Question: 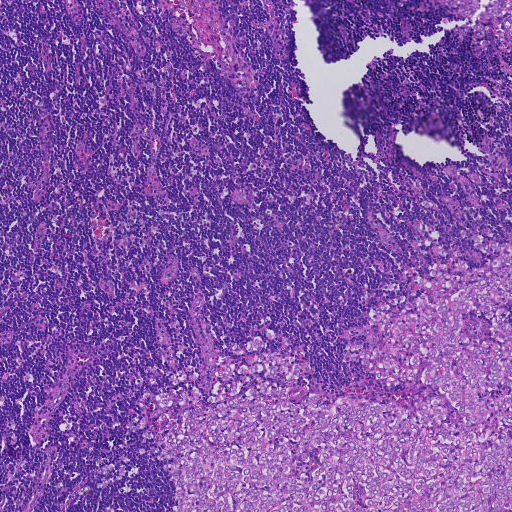
A 0.93-mm field of an H&E-stained sentinel lymph node from a breast-cancer patient (whole-slide image), shown at about 5×.
Roughly what share of this field is metastatic tumour?

Choices:
 (A) about 5% or less
 (B) none: no tumour is outlined
 (C) about 50% or more
 (D) about 25% to 45%
 (E) about 10% to 20%

Answer: (D) about 25% to 45%
About 25% of the field is tumour.
Outlines of three tumour regions, largest first (closed clockwise paths, crop pixels): region 1: (476, 233), (511, 242), (511, 511), (177, 511), (132, 421), (168, 370), (154, 322), (206, 403), (267, 329), (301, 350), (296, 403), (411, 411), (440, 395), (347, 346), (386, 345), (370, 314), (428, 294), (443, 250), (477, 269), (499, 251); region 2: (438, 0), (511, 0), (511, 39), (508, 42), (503, 48), (496, 48), (488, 50), (481, 49), (477, 42), (474, 27), (476, 25); region 3: (107, 464), (114, 464), (127, 468), (125, 475), (121, 481), (114, 482), (108, 486), (99, 488), (97, 485), (103, 480), (116, 476), (117, 469), (105, 474), (98, 475), (97, 472), (100, 466).